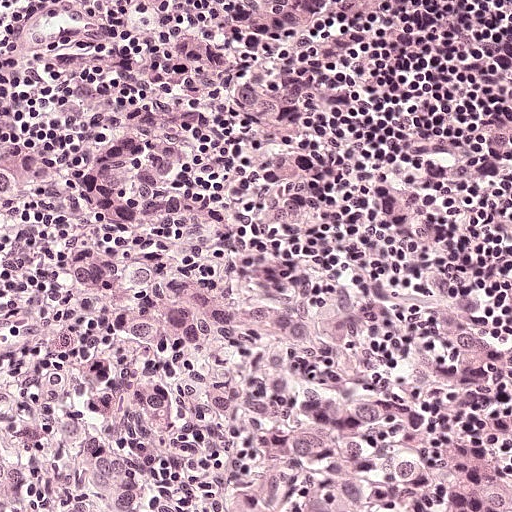
A 0.25-mm field of an H&E-stained sentinel lymph node from a breast-cancer patient (whole-slide image), shown at about 20×.
Question: Outline the metastatic carcinoma in this image, as closed paths of (x, y) pixel coordinates.
Answer: The outlined metastatic tumour's edge, as a closed clockwise path of 13 points: (0, 0), (394, 0), (351, 83), (324, 205), (398, 316), (384, 346), (388, 384), (443, 411), (454, 508), (472, 464), (490, 458), (497, 510), (0, 511).
About 75% of this field is tumour.